H&E-stained section of a sentinel lymph node (breast cancer), from a whole-slide image, viewed at about 10×: the field is about 0.46 mm across.
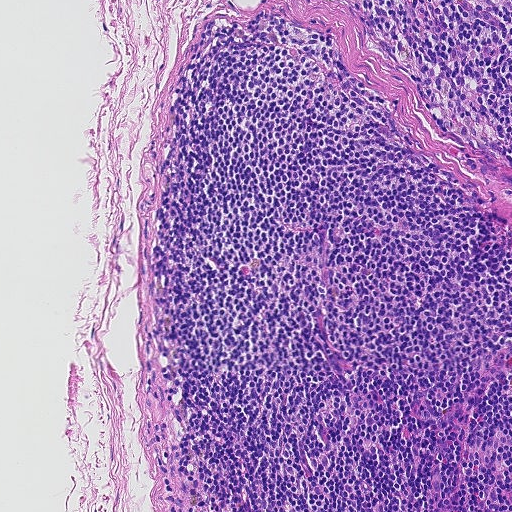
Question: Is any metastatic breast cancer visible in this crop?
Answer: No: no metastatic tumour is outlined anywhere in this field.